Image:
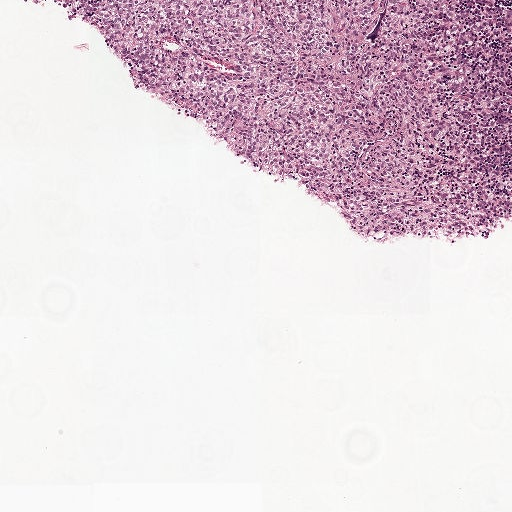
This is a crop of a whole-slide image: an H&E-stained breast-cancer sentinel lymph node section at roughly 5× magnification (the crop spans about 1 mm).
Question:
Is any metastatic breast cancer visible in this crop?
Answer:
Yes.
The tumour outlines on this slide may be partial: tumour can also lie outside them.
Metastatic tumour outline, simplified to 6 points and listed clockwise in crop pixels (x, y): (511, 0), (511, 278), (448, 276), (185, 179), (102, 117), (24, 4).
About 35% of the image area is annotated as tumour.